Question: 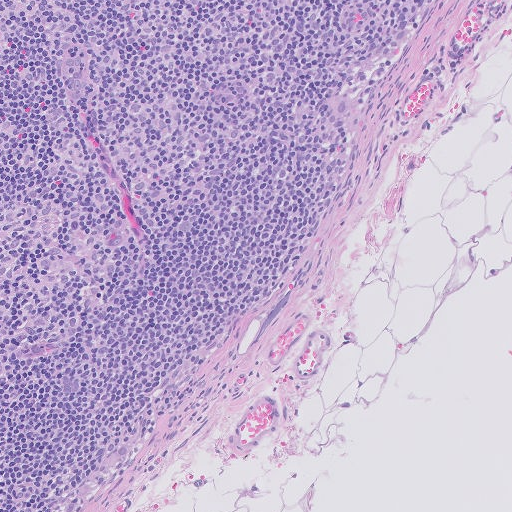
At roughly what magnification is this field shown?

Choices:
 (A) about 20×
 (B) about 2.5×
 (C) about 10×
 (D) about 40×
 (E) about 5×

Answer: (C) about 10×
A 0.51-mm field of an H&E-stained sentinel lymph node from a breast-cancer patient (whole-slide image), shown at about 10×.